Question: 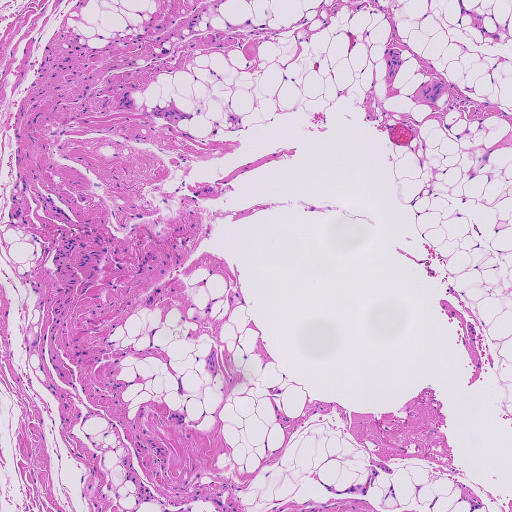
At roughly what magnification is this field shown?

Choices:
 (A) about 20×
 (B) about 5×
 (C) about 40×
 (D) about 2.5×
 (E) about 10×

Answer: (B) about 5×
Lymph node section stained with H&E, from a whole-slide image of a breast-cancer sentinel node. Magnification about 5×, about 0.93 mm across the frame.